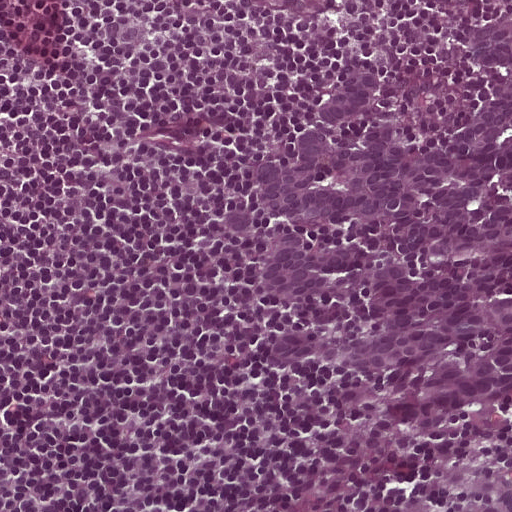
H&E-stained section of a sentinel lymph node (breast cancer), from a whole-slide image, viewed at about 20×: the field is about 0.25 mm across.
Question: Where is the metastatic tumour in this field? Give each region's outline as (x, y) pixel points.
Answer: Metastatic tumour outline, simplified to 14 points and listed clockwise in crop pixels (x, y): (511, 10), (511, 420), (389, 452), (278, 374), (231, 255), (204, 228), (205, 194), (326, 76), (382, 46), (388, 114), (411, 142), (442, 124), (474, 104), (461, 30).
Tumour covers about 35% of the frame.